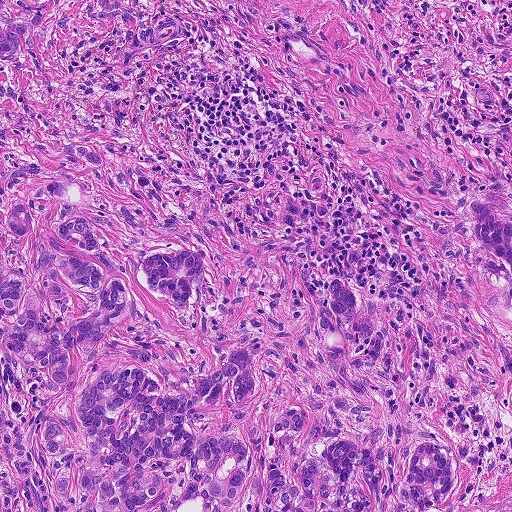
H&E-stained section of a sentinel lymph node (breast cancer), from a whole-slide image, viewed at about 10×: the field is about 0.46 mm across.
Metastatic tumour is annotated in this field.
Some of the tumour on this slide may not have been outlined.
Boundaries of three metastatic tumour regions, simplified and listed clockwise, largest first: region 1: (0, 118), (135, 166), (202, 234), (224, 290), (213, 318), (263, 356), (262, 409), (315, 402), (319, 307), (336, 271), (378, 292), (390, 331), (375, 384), (382, 410), (442, 436), (460, 460), (458, 511), (0, 511); region 2: (0, 0), (124, 0), (138, 5), (147, 15), (146, 28), (155, 19), (183, 15), (187, 29), (182, 40), (156, 55), (117, 62), (108, 36), (82, 26), (68, 29), (52, 50), (0, 67); region 3: (472, 186), (484, 187), (511, 209), (511, 308), (506, 300), (507, 286), (502, 272), (475, 245), (468, 234), (463, 222), (462, 196).
The annotated tumour makes up about 45% of the crop.